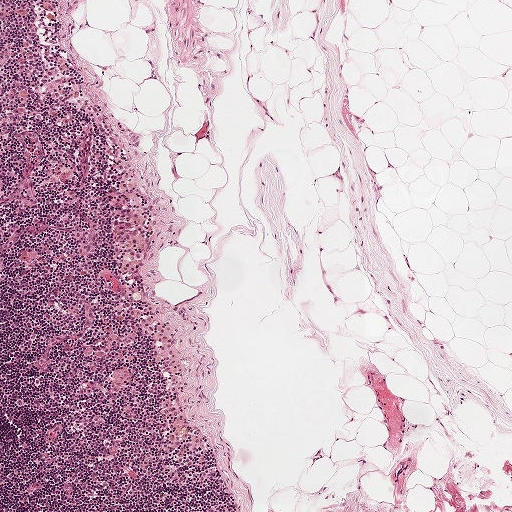
Lymph node section stained with H&E, from a whole-slide image of a breast-cancer sentinel node. Magnification about 5×, about 1 mm across the frame.
Tumour region outline (a closed clockwise path, crop pixels): (114, 216), (128, 216), (137, 220), (147, 238), (147, 250), (140, 261), (121, 258), (113, 249), (117, 238), (114, 227).
Under 5% of this field is tumour.